Image:
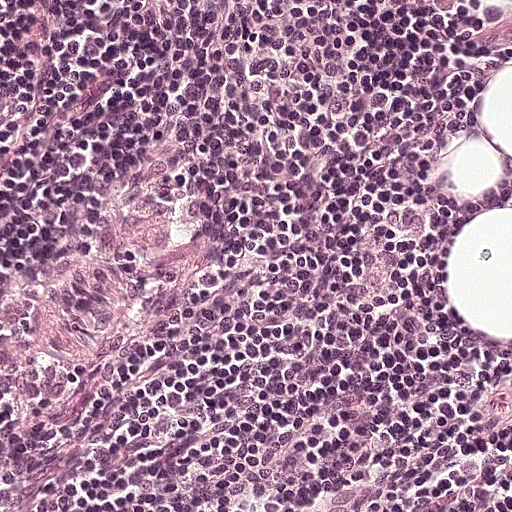
A 0.25-mm field of an H&E-stained sentinel lymph node from a breast-cancer patient (whole-slide image), shown at about 20×.
Question:
Is any metastatic breast cancer visible in this crop?
Answer:
No. No metastatic tumour is outlined in this field.